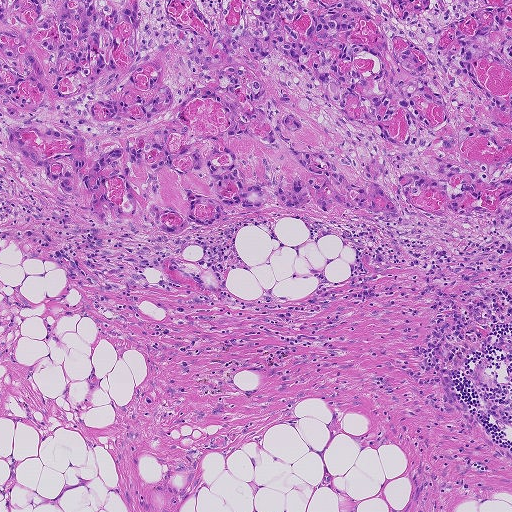
H&E-stained section of a sentinel lymph node (breast cancer), from a whole-slide image, viewed at about 5×: the field is about 0.93 mm across.
The outlined metastatic tumour's edge, as a closed clockwise path of 15 points: (0, 0), (511, 0), (511, 195), (497, 212), (225, 206), (213, 226), (180, 233), (109, 225), (86, 215), (82, 198), (59, 198), (20, 168), (7, 148), (21, 124), (0, 115).
The annotated tumour makes up about 40% of the crop.